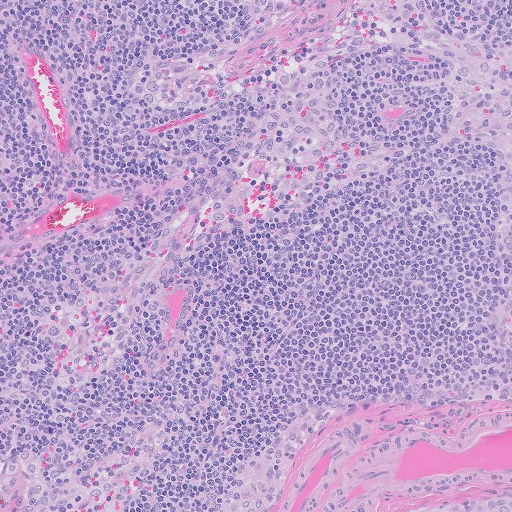
H&E-stained section of a sentinel lymph node (breast cancer), from a whole-slide image, viewed at about 10×: the field is about 0.51 mm across.